Lymph node section stained with H&E, from a whole-slide image of a breast-cancer sentinel node. Magnification about 2.5×, about 1.9 mm across the frame.
Question: 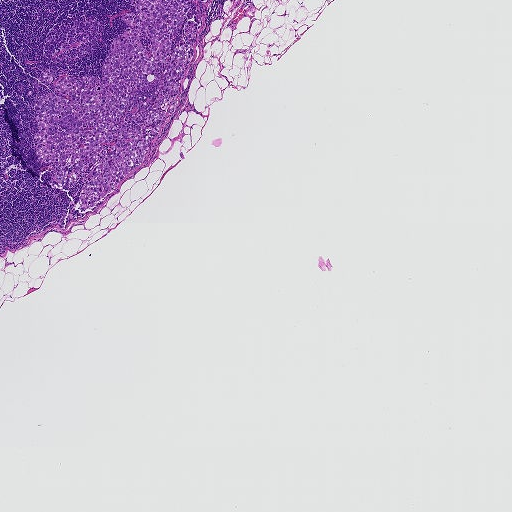
What fraction of the image area is metastatic tumour?

Choices:
 (A) about 25% to 45%
 (B) none: no tumour is outlined
 (C) about 5% or less
 (D) about 50% or more
 (E) about 10% to 20%

Answer: (C) about 5% or less
About 5% of the field is tumour.
Two metastatic tumour regions, each outlined as a closed clockwise path in crop pixels (x, y), largest first: region 1: (131, 0), (191, 0), (170, 45), (193, 14), (199, 25), (175, 113), (162, 120), (142, 163), (82, 211), (80, 191), (96, 163), (71, 184), (54, 184), (60, 170), (39, 160), (33, 136), (39, 97), (59, 96), (60, 76), (101, 80), (115, 36), (130, 28), (120, 17), (136, 10); region 2: (45, 71), (49, 77), (52, 76), (53, 79), (51, 82), (48, 82), (41, 81), (38, 79), (42, 72).